Question: 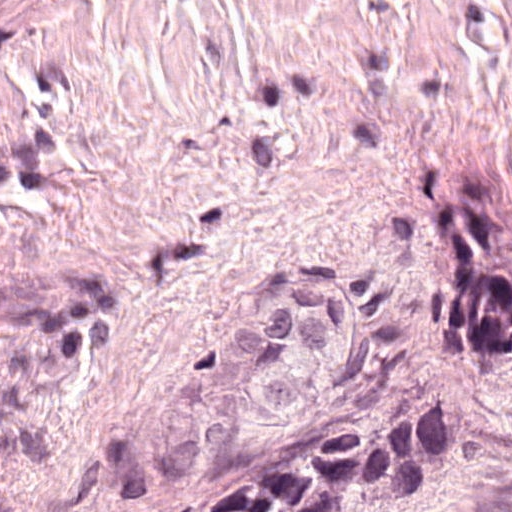
Which magnification is this H&E lymph node field most likely shown at?

Choices:
 (A) about 5×
 (B) about 2.5×
 (C) about 40×
 (D) about 20×
 (E) about 10×

Answer: (C) about 40×
A 0.12-mm field of an H&E-stained sentinel lymph node from a breast-cancer patient (whole-slide image), shown at about 40×.
Metastatic tumour outline, simplified to 15 points and listed clockwise in crop pixels (x, y): (317, 287), (323, 295), (367, 312), (378, 326), (387, 344), (387, 379), (378, 398), (355, 412), (325, 416), (302, 426), (255, 427), (233, 387), (231, 363), (259, 330), (280, 320).
The annotated tumour makes up about 5% of the crop.